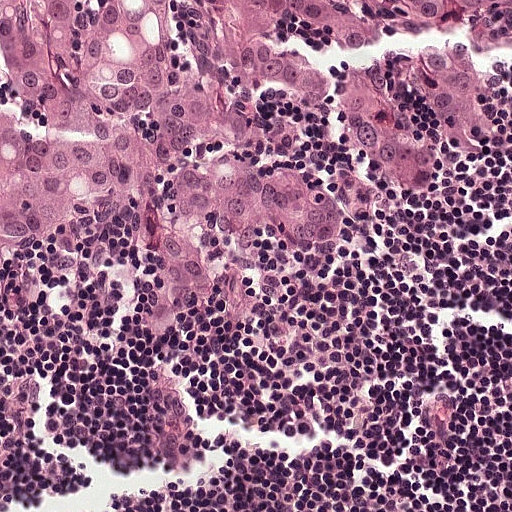
A 0.25-mm field of an H&E-stained sentinel lymph node from a breast-cancer patient (whole-slide image), shown at about 20×.
Metastatic tumour is annotated in this field.
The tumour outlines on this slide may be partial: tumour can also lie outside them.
The outlined metastatic tumour's edge, as a closed clockwise path of 22 points: (0, 0), (511, 0), (511, 45), (486, 72), (498, 133), (472, 168), (398, 196), (375, 190), (328, 122), (306, 122), (306, 168), (346, 211), (352, 245), (322, 262), (292, 248), (256, 252), (268, 316), (256, 323), (179, 316), (132, 238), (95, 222), (2, 272).
About 45% of the image area is annotated as tumour.